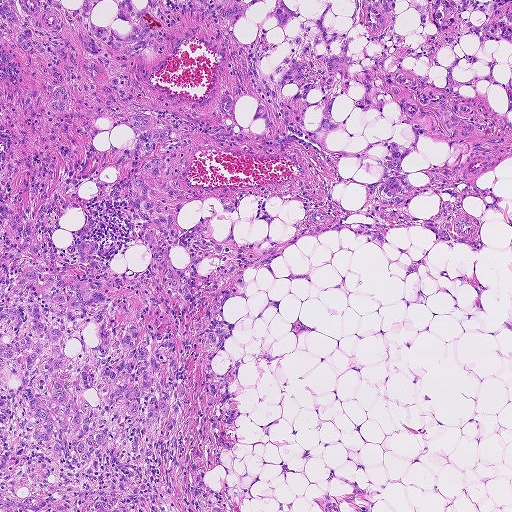
A 0.93-mm field of an H&E-stained sentinel lymph node from a breast-cancer patient (whole-slide image), shown at about 5×.
Tumour region outline (a closed clockwise path, crop pixels): (0, 0), (511, 0), (511, 47), (402, 64), (438, 88), (511, 66), (511, 112), (484, 81), (451, 96), (398, 73), (325, 140), (414, 151), (408, 213), (480, 251), (292, 238), (297, 201), (364, 205), (367, 160), (167, 162), (180, 225), (293, 244), (224, 304), (151, 505), (0, 511).
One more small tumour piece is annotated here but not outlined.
Tumour covers about 55% of the frame.